Image:
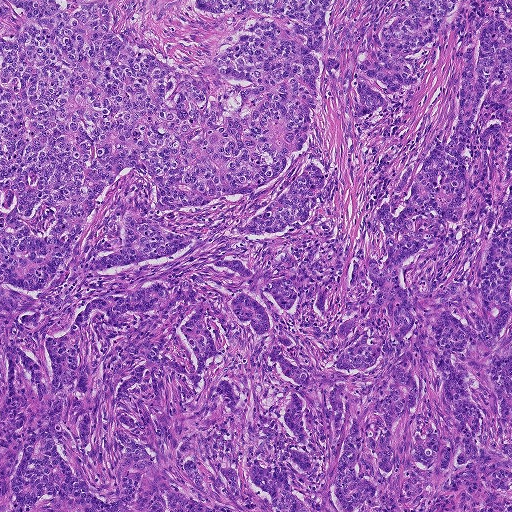
A 0.93-mm field of an H&E-stained sentinel lymph node from a breast-cancer patient (whole-slide image), shown at about 5×.
Question:
Is any metastatic breast cancer visible in this crop?
Answer:
Yes.
Metastatic tumour covers the whole field.
Over 95% of the image area is annotated as tumour.